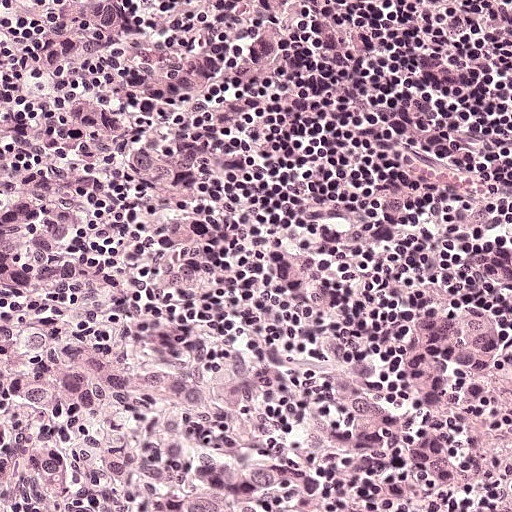
Lymph node section stained with H&E, from a whole-slide image of a breast-cancer sentinel node. Magnification about 20×, about 0.25 mm across the frame.
Metastatic tumour outline, simplified to 13 points and listed clockwise in crop pixels (x, y): (0, 0), (300, 0), (308, 50), (290, 56), (290, 78), (246, 148), (220, 270), (293, 381), (279, 410), (284, 450), (337, 476), (335, 511), (0, 511).
The annotated tumour makes up about 55% of the crop.